Question: 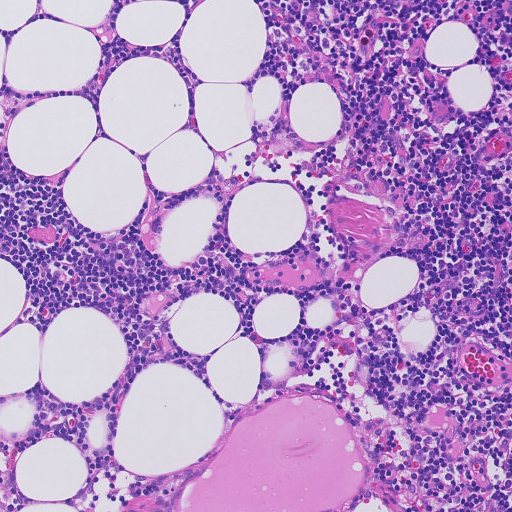
About what magnification does this crop show?

Choices:
 (A) about 20×
 (B) about 10×
 (C) about 5×
 (D) about 2.5×
 (E) about 40×

Answer: (B) about 10×
Lymph node section stained with H&E, from a whole-slide image of a breast-cancer sentinel node. Magnification about 10×, about 0.46 mm across the frame.